Image:
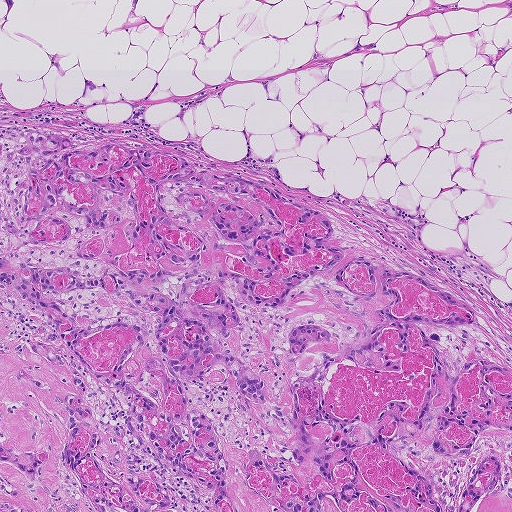
Lymph node section stained with H&E, from a whole-slide image of a breast-cancer sentinel node. Magnification about 5×, about 0.93 mm across the frame.
Question:
Is any metastatic breast cancer visible in this crop?
Answer:
Yes.
Tumour region outline (a closed clockwise path, crop pixels): (31, 128), (86, 150), (156, 146), (197, 171), (269, 187), (326, 214), (332, 237), (469, 306), (511, 369), (511, 511), (0, 511), (0, 134).
The annotated tumour makes up about 60% of the crop.